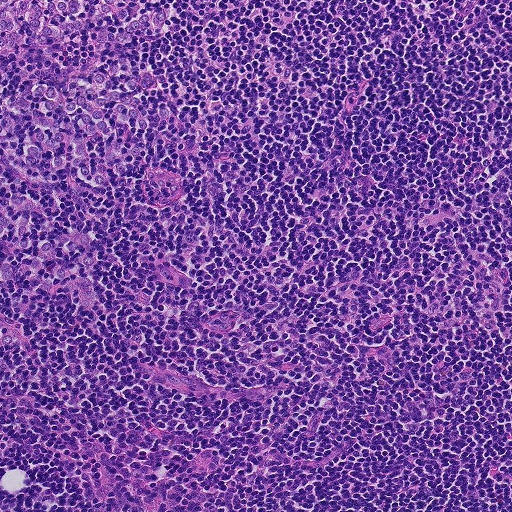
A 0.46-mm field of an H&E-stained sentinel lymph node from a breast-cancer patient (whole-slide image), shown at about 10×.
Boundaries of four metastatic tumour regions, simplified and listed clockwise, largest first: region 1: (120, 58), (156, 81), (130, 94), (143, 98), (143, 111), (152, 115), (160, 106), (171, 113), (150, 120), (146, 133), (109, 128), (145, 150), (127, 173), (104, 170), (104, 189), (77, 183), (68, 169), (63, 182), (38, 186), (7, 161), (0, 83), (25, 96), (32, 84), (57, 83); region 2: (0, 0), (166, 2), (169, 15), (161, 26), (135, 34), (126, 43), (94, 46), (83, 38), (44, 52), (32, 46), (0, 53); region 3: (17, 192), (50, 213), (50, 226), (60, 234), (86, 235), (85, 250), (98, 256), (92, 269), (95, 294), (90, 306), (86, 311), (71, 290), (58, 288), (46, 294), (36, 287), (62, 260), (38, 268), (25, 268), (27, 255), (16, 250), (2, 251), (0, 205); region 4: (0, 258), (19, 266), (13, 278), (1, 281).
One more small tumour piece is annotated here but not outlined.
About 10% of this field is tumour.